This is a crop of a whole-slide image: an H&E-stained breast-cancer sentinel lymph node section at roughly 2.5× magnification (the crop spans about 2.0 mm).
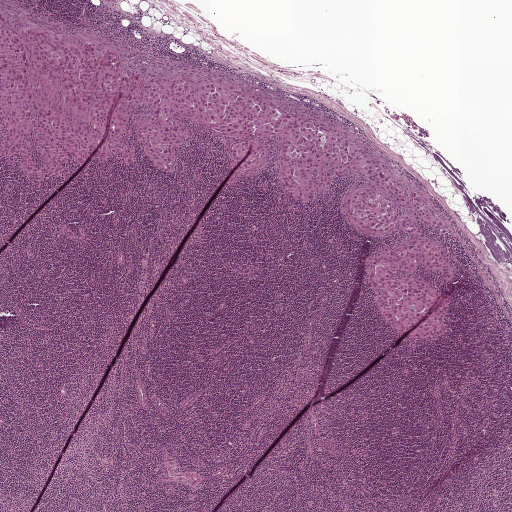
Tumour region outline (a closed clockwise path, crop pixels): (0, 10), (111, 47), (130, 68), (273, 99), (363, 147), (439, 215), (445, 232), (407, 208), (446, 246), (448, 280), (422, 264), (414, 275), (447, 300), (453, 327), (431, 343), (396, 336), (363, 269), (408, 234), (347, 224), (345, 197), (371, 185), (352, 173), (292, 201), (278, 139), (260, 139), (268, 164), (242, 170), (230, 156), (251, 138), (176, 119), (197, 137), (174, 148), (172, 173), (131, 127), (129, 169), (72, 158), (59, 178), (33, 180), (19, 156), (2, 162).
About 15% of the image area is annotated as tumour.